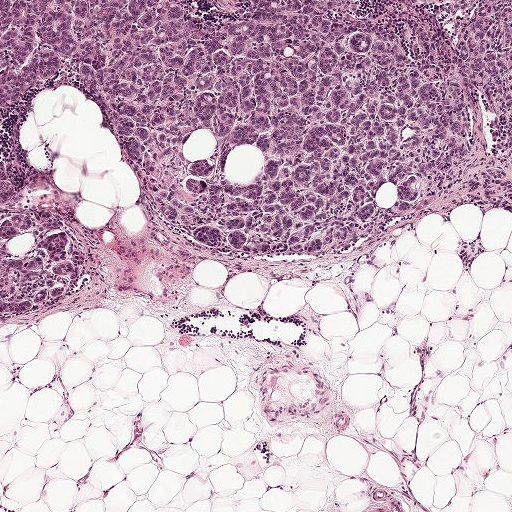
Lymph node section stained with H&E, from a whole-slide image of a breast-cancer sentinel node. Magnification about 5×, about 1 mm across the frame.
Outlines of two tumour regions, largest first (closed clockwise paths, crop pixels): region 1: (0, 0), (188, 0), (199, 18), (227, 20), (242, 10), (238, 0), (511, 0), (511, 155), (471, 94), (475, 153), (455, 184), (346, 250), (224, 258), (155, 212), (68, 62), (56, 85), (0, 115); region 2: (0, 159), (4, 176), (19, 198), (32, 208), (52, 208), (61, 216), (79, 275), (79, 283), (60, 301), (37, 313), (2, 320).
Region 2 encloses a non-tumour hole of about 5% of its area.
About 40% of this field is tumour.